Question: 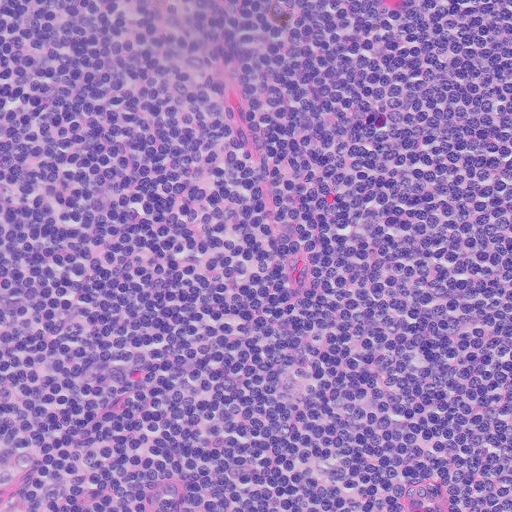
About what magnification does this crop show?

Choices:
 (A) about 5×
 (B) about 20×
 (C) about 2.5×
 (D) about 10×
 (E) about 40×

Answer: (B) about 20×
A 0.26-mm field of an H&E-stained sentinel lymph node from a breast-cancer patient (whole-slide image), shown at about 20×.